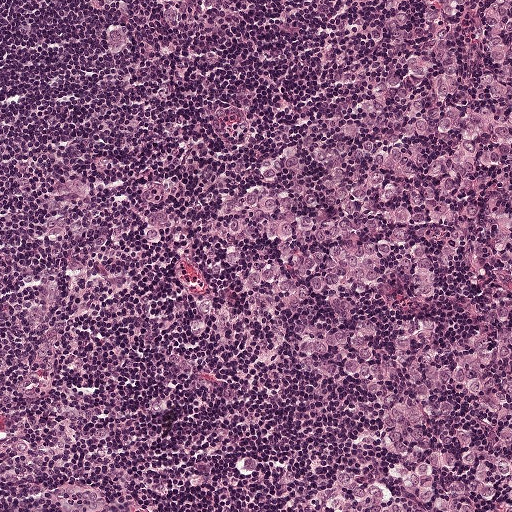
H&E-stained section of a sentinel lymph node (breast cancer), from a whole-slide image, viewed at about 10×: the field is about 0.5 mm across.
Question: Is there metastatic carcinoma in this field?
Answer: Yes.
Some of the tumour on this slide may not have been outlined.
Tumour region outline (a closed clockwise path, crop pixels): (328, 0), (511, 0), (511, 511), (301, 511), (302, 486), (350, 458), (364, 434), (284, 391), (243, 335), (203, 234), (223, 179), (261, 149), (300, 86).
The annotated tumour makes up about 45% of the crop.